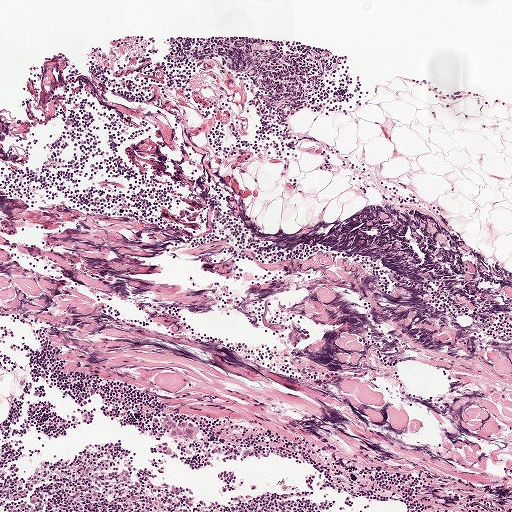
H&E-stained section of a sentinel lymph node (breast cancer), from a whole-slide image, viewed at about 5×: the field is about 1 mm across.
The outlined metastatic tumour's edge, as a closed clockwise path of 12 points: (165, 414), (179, 417), (199, 428), (199, 433), (196, 441), (192, 442), (175, 441), (172, 439), (168, 431), (151, 424), (151, 419), (155, 416).
Tumour covers under 5% of the frame.